Question: 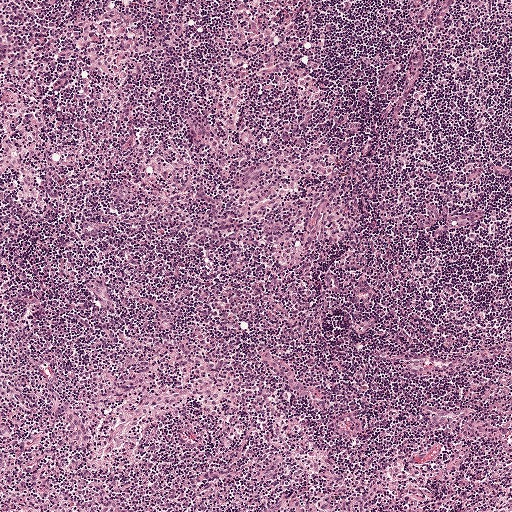
A 1-mm field of an H&E-stained sentinel lymph node from a breast-cancer patient (whole-slide image), shown at about 5×.
Estimate the proportion of this field that is metastatic tumour.

Choices:
 (A) about 25% to 45%
 (B) about 10% to 20%
 (C) none: no tumour is outlined
 (D) about 50% or more
 (E) about 5% or less

Answer: (C) none: no tumour is outlined
No metastatic tumour is outlined in this field.